Image:
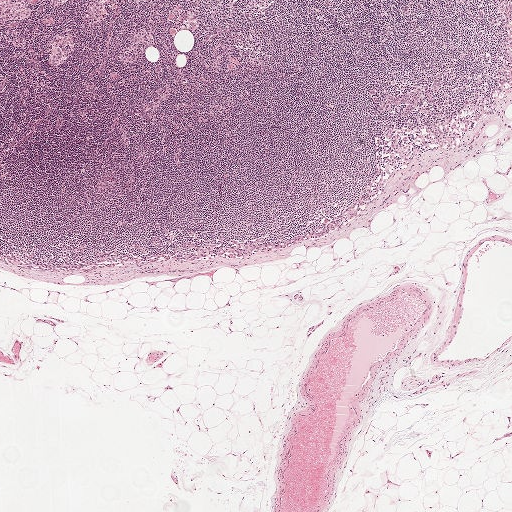
H&E-stained section of a sentinel lymph node (breast cancer), from a whole-slide image, viewed at about 2.5×: the field is about 2.0 mm across.
Question:
Does this lymph node field contain metastatic tumour?
Answer:
No, this field holds no outlined metastasis.